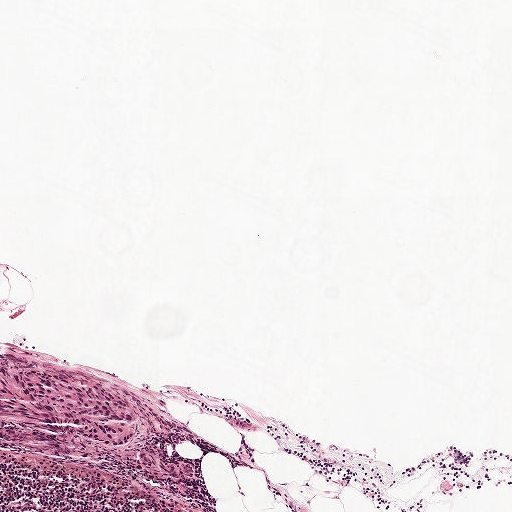
This is a crop of a whole-slide image: an H&E-stained breast-cancer sentinel lymph node section at roughly 5× magnification (the crop spans about 1 mm).
One metastatic tumour region; its boundary, reduced to 11 corners and listed clockwise: (0, 347), (42, 363), (60, 363), (102, 382), (131, 410), (133, 426), (126, 444), (99, 454), (77, 454), (31, 450), (0, 442).
The annotated tumour makes up about 5% of the crop.